H&E-stained section of a sentinel lymph node (breast cancer), from a whole-slide image, viewed at about 2.5×: the field is about 1.9 mm across.
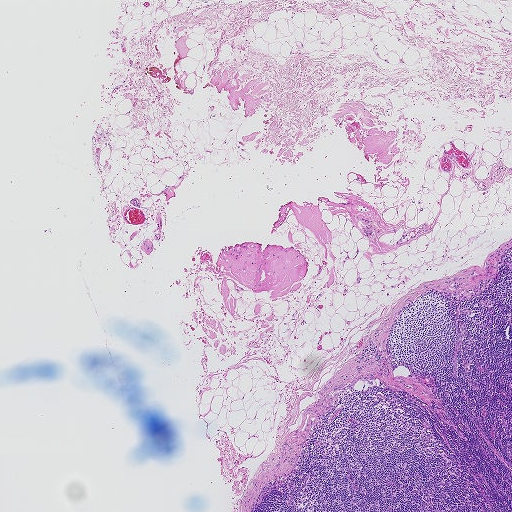
Question: Does this lymph node field contain metastatic tumour?
Answer: No: no metastatic tumour is outlined anywhere in this field.